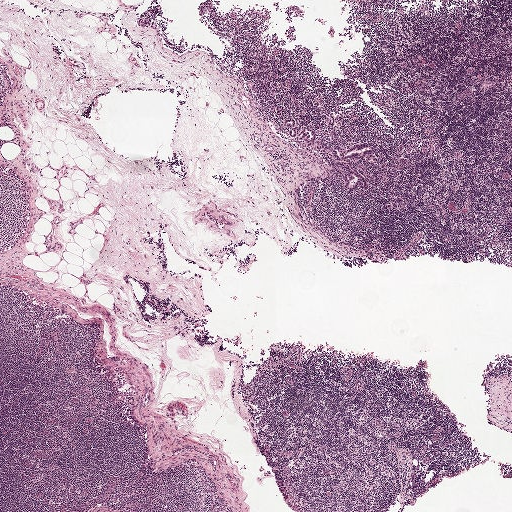
A 2.0-mm field of an H&E-stained sentinel lymph node from a breast-cancer patient (whole-slide image), shown at about 2.5×.
Question: Show where the tumour is in this image.
Answer: Boundaries of four metastatic tumour regions, simplified and listed clockwise, largest first: region 1: (283, 119), (293, 119), (293, 125), (297, 129), (312, 128), (315, 137), (320, 138), (327, 143), (341, 143), (344, 146), (365, 142), (374, 145), (375, 147), (375, 151), (364, 158), (343, 163), (346, 163), (363, 175), (367, 184), (365, 186), (356, 186), (352, 188), (341, 187), (340, 178), (332, 168), (330, 159), (321, 151), (309, 152), (305, 149), (305, 142), (302, 139), (297, 136), (288, 135), (286, 128), (282, 125); region 2: (394, 196), (395, 197), (396, 196), (404, 199), (405, 203), (404, 207), (392, 207), (387, 207), (383, 206), (384, 204), (391, 202); region 3: (269, 103), (276, 103), (280, 106), (281, 108), (280, 114), (279, 114), (276, 114), (272, 113), (267, 110), (266, 108), (267, 105); region 4: (355, 162), (361, 164), (364, 168), (368, 172), (369, 175), (369, 178), (368, 178), (365, 176), (361, 172), (359, 169), (354, 165).
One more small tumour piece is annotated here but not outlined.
Under 5% of this field is tumour.